Image:
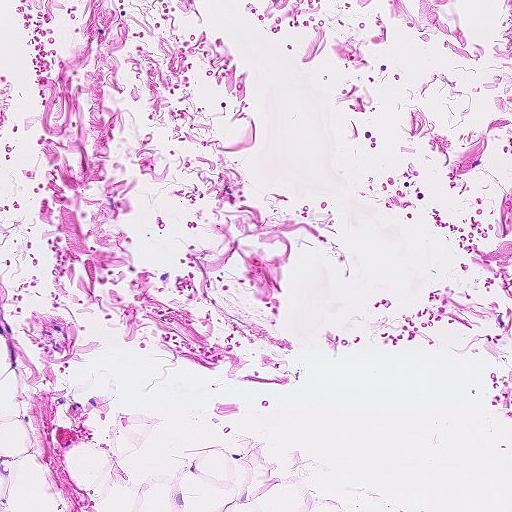
H&E-stained section of a sentinel lymph node (breast cancer), from a whole-slide image, viewed at about 10×: the field is about 0.46 mm across.
Question:
Is any metastatic breast cancer visible in this crop?
Answer:
No. No metastatic tumour is outlined in this field.